H&E-stained section of a sentinel lymph node (breast cancer), from a whole-slide image, viewed at about 10×: the field is about 0.46 mm across.
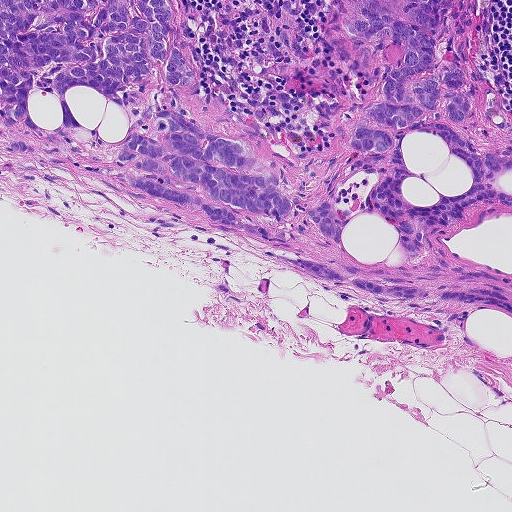
Metastatic tumour outline, simplified to 39 points and listed clockwise in crop pixels (x, y): (0, 0), (173, 0), (202, 79), (180, 110), (256, 145), (295, 202), (334, 193), (351, 215), (378, 176), (348, 142), (402, 57), (346, 34), (338, 0), (461, 0), (438, 48), (476, 100), (442, 122), (511, 157), (511, 206), (468, 208), (408, 261), (375, 215), (346, 220), (343, 247), (294, 212), (278, 254), (434, 293), (398, 300), (287, 268), (125, 186), (118, 151), (152, 89), (120, 108), (76, 85), (72, 131), (37, 88), (33, 116), (61, 134), (5, 142).
The annotated tumour makes up about 25% of the crop.